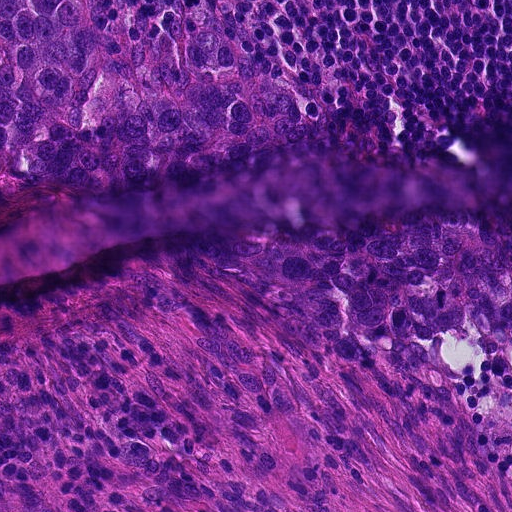
A 0.23-mm field of an H&E-stained sentinel lymph node from a breast-cancer patient (whole-slide image), shown at about 20×.
The outlined metastatic tumour's edge, as a closed clockwise path of 24 points: (0, 0), (137, 0), (134, 16), (166, 28), (200, 6), (366, 161), (511, 228), (511, 340), (379, 334), (438, 362), (306, 360), (298, 426), (231, 420), (179, 348), (192, 314), (262, 324), (250, 280), (160, 255), (0, 295), (250, 214), (420, 204), (326, 140), (71, 198), (0, 157).
About 40% of this field is tumour.